A 1-mm field of an H&E-stained sentinel lymph node from a breast-cancer patient (whole-slide image), shown at about 5×.
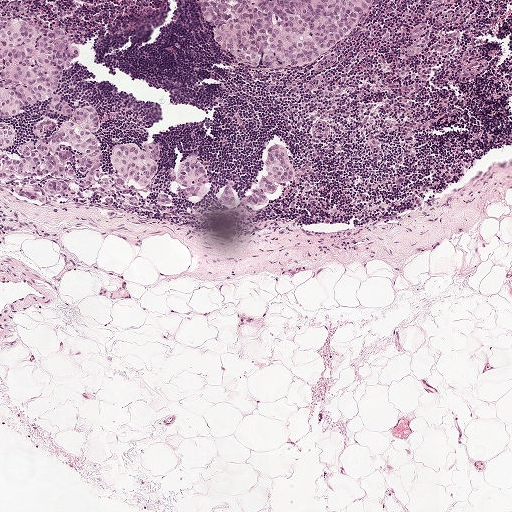
The eight largest tumour regions' boundaries, simplified and listed clockwise, largest first: region 1: (199, 0), (375, 0), (348, 40), (307, 66), (271, 71), (256, 71), (225, 53), (206, 23); region 2: (87, 105), (100, 120), (94, 135), (104, 170), (118, 173), (112, 153), (118, 142), (152, 142), (158, 152), (157, 179), (139, 187), (129, 178), (128, 194), (96, 195), (82, 185), (78, 178), (83, 171), (74, 163), (79, 152), (71, 145), (48, 155), (69, 153), (74, 180), (34, 176), (0, 180), (0, 123), (16, 130), (19, 138), (9, 150), (17, 159), (22, 145), (37, 140), (30, 132), (36, 123), (52, 120), (58, 130); region 3: (33, 12), (74, 36), (79, 48), (78, 58), (66, 71), (59, 87), (61, 96), (72, 107), (73, 113), (61, 115), (53, 112), (50, 98), (15, 114), (0, 116), (0, 14), (19, 19); region 4: (282, 144), (287, 150), (296, 176), (278, 186), (278, 189), (273, 193), (264, 193), (269, 197), (268, 203), (260, 206), (252, 207), (244, 203), (244, 199), (254, 192), (265, 176), (266, 150), (269, 145); region 5: (192, 156), (202, 160), (204, 164), (206, 173), (206, 192), (191, 197), (186, 196), (182, 190), (188, 187), (171, 180), (167, 173), (170, 166), (179, 168), (183, 159); region 6: (41, 184), (42, 188), (39, 194), (45, 195), (45, 201), (40, 203), (26, 197), (19, 196), (19, 189), (26, 185); region 7: (51, 180), (64, 180), (68, 182), (69, 190), (64, 196), (59, 194), (52, 194), (45, 189), (45, 187); region 8: (227, 180), (235, 182), (232, 189), (234, 205), (222, 205), (217, 202), (217, 201), (224, 192).
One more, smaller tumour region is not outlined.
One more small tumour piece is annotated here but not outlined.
About 10% of this field is tumour.